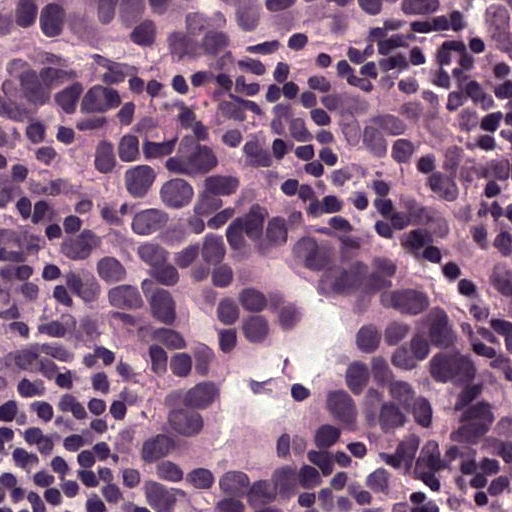
Lymph node section stained with H&E, from a whole-slide image of a breast-cancer sentinel node. Magnification about 40×, about 0.12 mm across the frame.
Outlines of two tumour regions, largest first (closed clockwise paths, crop pixels): region 1: (0, 0), (430, 0), (261, 57), (140, 51), (119, 83), (167, 80), (269, 165), (372, 220), (438, 275), (488, 372), (500, 438), (422, 457), (327, 444), (272, 487), (172, 486), (98, 462), (80, 449), (85, 351), (72, 301), (1, 212); region 2: (335, 62), (356, 75), (372, 72), (407, 90), (462, 172), (491, 191), (507, 212), (511, 220), (511, 315), (479, 294), (439, 247), (405, 224), (389, 204), (381, 180), (317, 135), (292, 105), (308, 73), (321, 64).
Tumour covers about 65% of the frame.